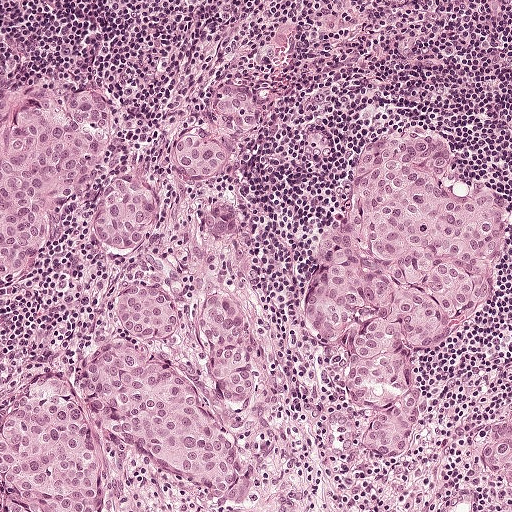
A 0.5-mm field of an H&E-stained sentinel lymph node from a breast-cancer patient (whole-slide image), shown at about 10×.
Metastatic tumour is annotated in this field.
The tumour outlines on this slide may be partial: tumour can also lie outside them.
Outlines of three tumour regions, largest first (closed clockwise paths, crop pixels): region 1: (443, 129), (466, 177), (490, 182), (511, 200), (511, 246), (491, 304), (458, 325), (445, 348), (416, 354), (424, 423), (411, 458), (395, 467), (362, 453), (368, 420), (338, 399), (343, 353), (303, 313), (317, 246), (349, 175), (386, 131); region 2: (33, 79), (55, 90), (94, 84), (112, 102), (113, 122), (98, 178), (76, 205), (52, 214), (50, 242), (38, 265), (0, 292), (0, 93), (14, 82); region 3: (511, 408), (511, 491), (488, 482), (474, 468), (476, 451), (487, 425).
The annotated tumour makes up about 25% of the crop.